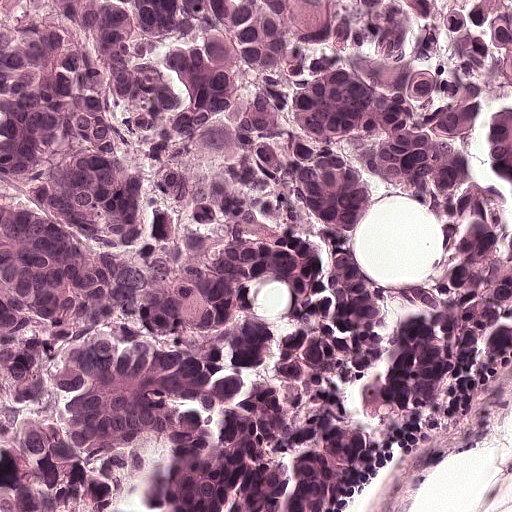
This is a crop of a whole-slide image: an H&E-stained breast-cancer sentinel lymph node section at roughly 20× magnification (the crop spans about 0.25 mm).
Metastatic tumour outline, simplified to 7 points and listed clockwise in crop pixels (x, y): (0, 0), (511, 0), (511, 401), (466, 423), (410, 480), (340, 510), (0, 511).
Tumour covers about 95% of the frame.